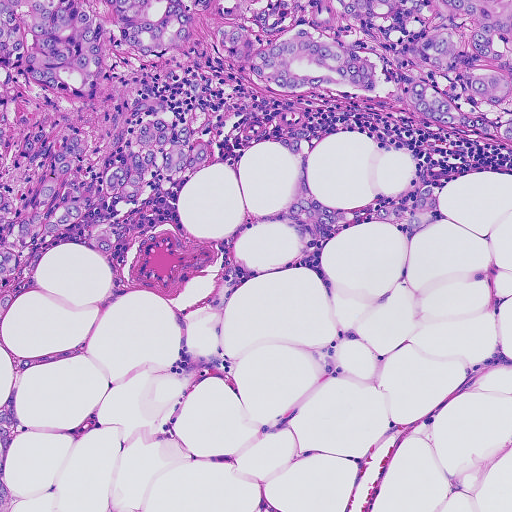
Lymph node section stained with H&E, from a whole-slide image of a breast-cancer sentinel node. Magnification about 10×, about 0.46 mm across the frame.
Boundaries of three metastatic tumour regions, simplified and listed clockwise, largest first: region 1: (0, 0), (511, 0), (511, 144), (388, 106), (261, 88), (219, 51), (210, 14), (184, 47), (120, 50), (87, 96), (54, 94), (55, 139), (78, 132), (98, 170), (126, 124), (166, 105), (214, 159), (45, 236), (17, 271), (2, 313); region 2: (306, 127), (312, 136), (308, 156), (310, 188), (324, 205), (366, 213), (426, 185), (436, 184), (442, 192), (442, 214), (436, 222), (409, 238), (391, 225), (360, 223), (323, 246), (300, 246), (293, 226), (285, 219), (300, 167), (280, 140), (285, 130); region 3: (14, 402), (24, 430), (10, 446), (6, 474), (11, 487), (19, 496), (11, 511), (0, 511), (0, 408).
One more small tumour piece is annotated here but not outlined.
About 30% of the image area is annotated as tumour.